H&E-stained section of a sentinel lymph node (breast cancer), from a whole-slide image, viewed at about 5×: the field is about 0.93 mm across.
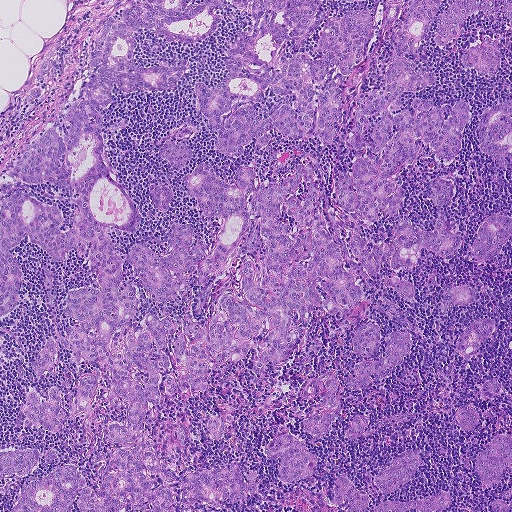
Eight metastatic tumour regions, each outlined as a closed clockwise path in crop pixels (x, y), largest first: region 1: (325, 0), (315, 11), (328, 14), (303, 47), (276, 44), (267, 33), (258, 39), (258, 56), (278, 68), (299, 55), (322, 60), (315, 48), (326, 18), (369, 12), (374, 36), (363, 61), (351, 74), (334, 67), (310, 82), (319, 89), (333, 79), (341, 90), (332, 141), (312, 132), (286, 138), (273, 128), (266, 146), (252, 138), (239, 157), (216, 154), (217, 130), (195, 87), (221, 81), (236, 32), (252, 32), (251, 3), (241, 17), (231, 2); region 2: (511, 99), (511, 172), (498, 165), (482, 151), (478, 146), (478, 141), (478, 125), (481, 115), (488, 107), (493, 107); region 3: (454, 0), (511, 0), (511, 19), (507, 20), (504, 10), (499, 8), (492, 15), (482, 12), (472, 15), (465, 21), (463, 26), (466, 30), (462, 34), (453, 38), (447, 46), (442, 47), (438, 46), (433, 38), (437, 23), (434, 21); region 4: (282, 431), (292, 435), (304, 445), (306, 451), (315, 456), (314, 473), (311, 478), (295, 482), (284, 482), (279, 478), (276, 472), (281, 462), (280, 456), (274, 460), (268, 459), (266, 455), (273, 438); region 5: (402, 330), (410, 337), (411, 348), (402, 362), (398, 366), (395, 366), (390, 376), (379, 379), (372, 374), (370, 386), (366, 389), (349, 389), (346, 385), (348, 380), (358, 377), (355, 373), (354, 368), (358, 363), (368, 360), (379, 359), (387, 336), (390, 332); region 6: (52, 386), (57, 387), (64, 414), (62, 430), (59, 434), (43, 430), (27, 428), (22, 418), (21, 424), (16, 426), (26, 390), (32, 388), (47, 400), (48, 390); region 7: (502, 213), (511, 220), (511, 233), (498, 257), (494, 260), (473, 261), (465, 261), (463, 256), (469, 252), (480, 227), (486, 218); region 8: (499, 434), (510, 435), (511, 437), (511, 464), (502, 470), (500, 480), (497, 484), (486, 489), (481, 489), (480, 476), (475, 466), (476, 460), (480, 451), (489, 445), (494, 435).
One more annotated tumour region covers about 35% of the frame and lies across most of its width and height.
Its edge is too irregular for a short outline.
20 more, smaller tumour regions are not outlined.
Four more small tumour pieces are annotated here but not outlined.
About 50% of the image area is annotated as tumour.